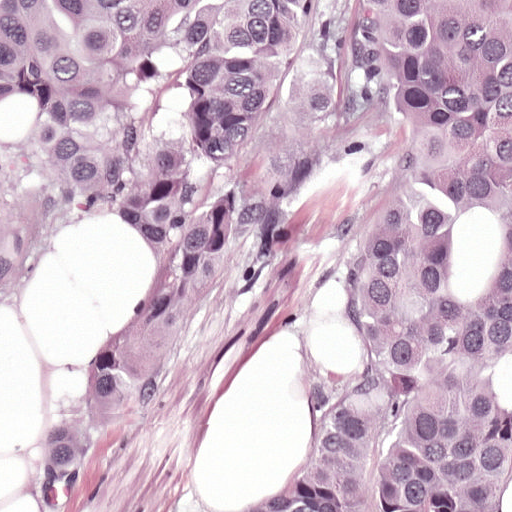
H&E-stained section of a sentinel lymph node (breast cancer), from a whole-slide image, viewed at about 20×: the field is about 0.25 mm across.
Tumour region outline (a closed clockwise path, crop pixels): (0, 0), (511, 0), (511, 511), (224, 511), (264, 481), (300, 404), (297, 348), (362, 348), (342, 298), (377, 146), (337, 168), (204, 321), (160, 411), (100, 496), (74, 511), (40, 511), (12, 446), (62, 358), (160, 274), (144, 231), (117, 231), (24, 284), (0, 311).
The annotated tumour makes up about 80% of the crop.